Question: 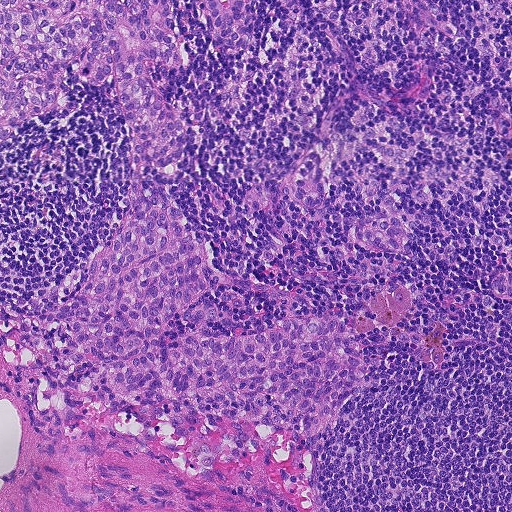
A 0.46-mm field of an H&E-stained sentinel lymph node from a breast-cancer patient (whole-slide image), shown at about 10×.
What fraction of the image area is metastatic tumour?

Choices:
 (A) about 10% to 20%
 (B) about 25% to 45%
 (C) none: no tumour is outlined
 (D) about 50% or more
 (E) about 5% or less

Answer: (B) about 25% to 45%
About 30% of the field is tumour.
Two metastatic tumour regions, each outlined as a closed clockwise path in crop pixels (x, y), largest first: region 1: (0, 0), (172, 0), (188, 67), (150, 71), (184, 116), (186, 154), (173, 181), (154, 173), (158, 183), (173, 194), (227, 277), (264, 289), (199, 294), (185, 327), (241, 338), (294, 316), (350, 318), (398, 289), (416, 292), (394, 327), (447, 328), (442, 371), (366, 334), (352, 343), (366, 356), (359, 392), (305, 441), (245, 422), (143, 430), (58, 400), (17, 316), (119, 229), (130, 174), (112, 77), (99, 89), (66, 74), (70, 116), (34, 117), (0, 152); region 2: (204, 0), (252, 0), (252, 40), (240, 49), (221, 48), (216, 42).